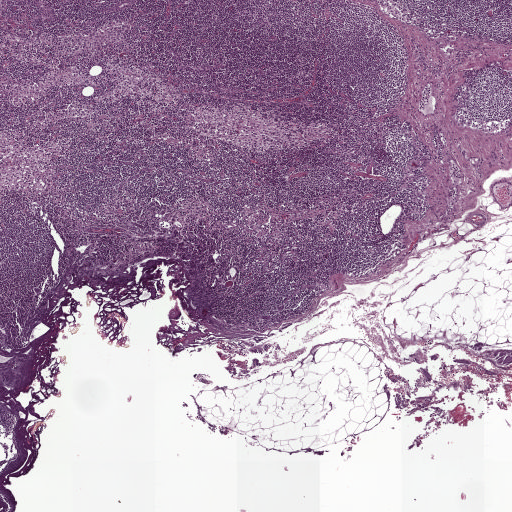
Lymph node section stained with H&E, from a whole-slide image of a breast-cancer sentinel node. Magnification about 2.5×, about 2.0 mm across the frame.